Image:
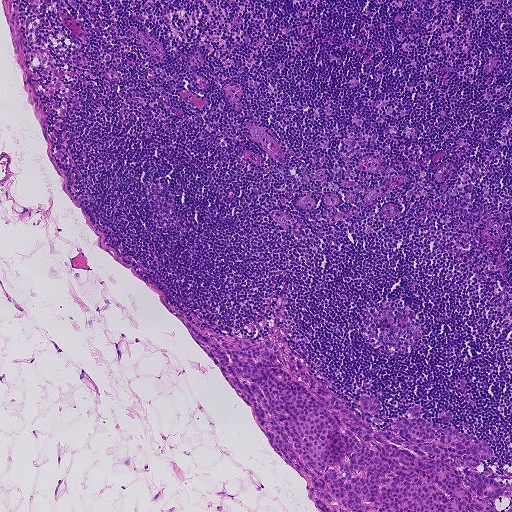
Lymph node section stained with H&E, from a whole-slide image of a breast-cancer sentinel node. Magnification about 5×, about 0.93 mm across the frame.
Question:
Is there metastatic carcinoma in this field?
Answer:
Yes.
The outlined metastatic tumour's edge, as a closed clockwise path of 21 points: (160, 298), (197, 326), (276, 341), (358, 415), (366, 394), (376, 396), (378, 414), (359, 416), (374, 430), (412, 417), (408, 406), (418, 403), (419, 418), (440, 426), (450, 411), (444, 427), (494, 452), (481, 460), (505, 491), (496, 509), (320, 511).
About 10% of this field is tumour.